A 0.46-mm field of an H&E-stained sentinel lymph node from a breast-cancer patient (whole-slide image), shown at about 10×.
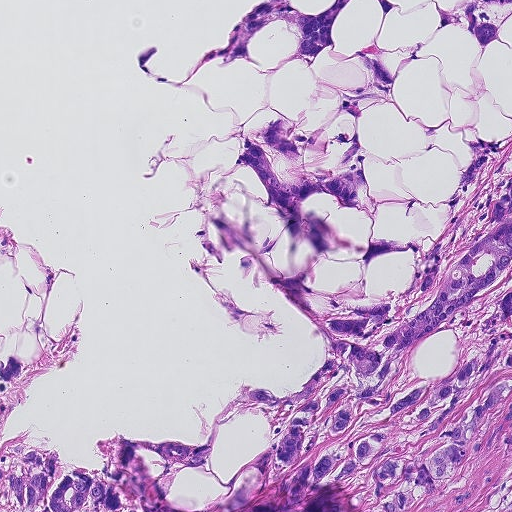
Question: Where is the metastatic tumour in this field? Give each region's outline as (x, y) pixel points.
Answer: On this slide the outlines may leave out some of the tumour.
Outlines of three tumour regions, largest first (closed clockwise paths, crop pixels): region 1: (254, 0), (353, 0), (337, 55), (424, 45), (362, 112), (375, 214), (307, 197), (351, 241), (429, 242), (462, 139), (510, 134), (511, 511), (0, 511), (0, 357), (48, 357), (3, 446), (86, 470), (96, 434), (199, 444), (234, 391), (325, 365), (208, 212), (284, 272), (254, 178), (226, 176), (254, 127), (316, 129), (368, 72), (280, 66), (287, 22), (259, 67), (182, 89), (137, 51), (182, 77); region 2: (460, 0), (511, 0), (511, 15), (506, 20), (498, 38), (487, 51), (479, 47), (469, 34), (456, 24), (445, 10); region 3: (376, 0), (391, 0), (400, 4), (386, 19).
The annotated tumour makes up about 45% of the crop.